H&E-stained section of a sentinel lymph node (breast cancer), from a whole-slide image, viewed at about 20×: the field is about 0.23 mm across.
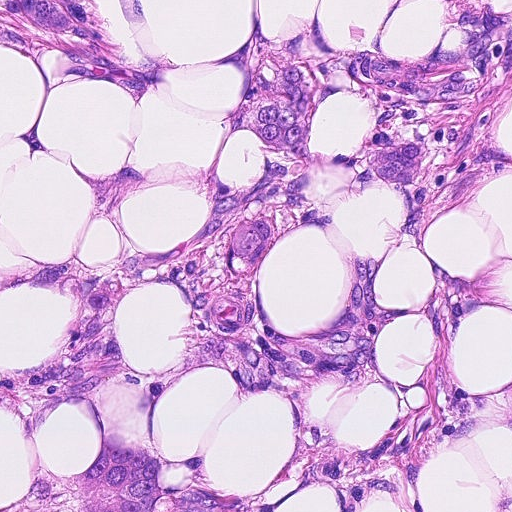
Outlines of three tumour regions, largest first (closed clockwise paths, crop pixels): region 1: (443, 0), (511, 0), (511, 99), (490, 150), (511, 160), (511, 177), (419, 230), (446, 277), (478, 282), (444, 368), (459, 396), (511, 384), (511, 434), (440, 453), (421, 511), (294, 480), (277, 394), (221, 369), (163, 396), (190, 306), (169, 282), (136, 290), (115, 315), (130, 378), (43, 415), (0, 409), (0, 266), (152, 257), (212, 216), (209, 170), (266, 182), (272, 158), (230, 106), (260, 26), (281, 42), (318, 16), (340, 56), (440, 54), (462, 50); region 2: (118, 431), (144, 432), (160, 452), (212, 454), (210, 480), (232, 494), (258, 496), (281, 506), (279, 511), (18, 511), (16, 496), (30, 472), (82, 470); region 3: (0, 0), (90, 0), (99, 35), (114, 53), (135, 65), (182, 64), (164, 78), (149, 96), (125, 94), (103, 85), (52, 78), (13, 49), (0, 47).
About 60% of the image area is annotated as tumour.